Image:
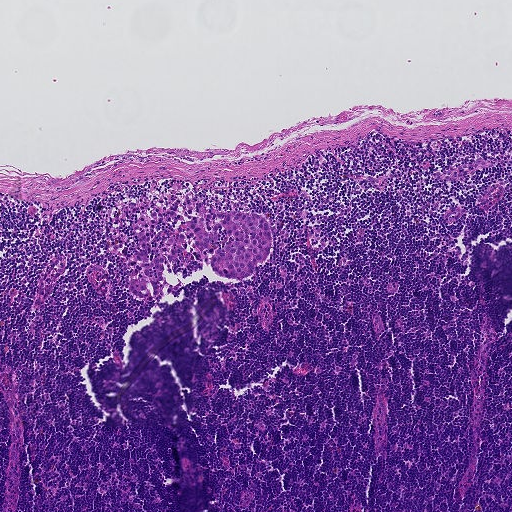
H&E-stained section of a sentinel lymph node (breast cancer), from a whole-slide image, viewed at about 5×: the field is about 0.93 mm across.
Question:
Which parts of this field are metastatic tumour? Answer with the outline of each region, in pixels.
Answer:
The outlined metastatic tumour's edge, as a closed clockwise path of 23 points: (201, 204), (210, 214), (266, 217), (269, 252), (253, 274), (242, 281), (212, 270), (206, 262), (163, 263), (168, 283), (180, 284), (175, 296), (152, 300), (133, 295), (128, 284), (139, 244), (136, 232), (146, 236), (150, 261), (176, 228), (167, 214), (197, 214), (195, 205).
Tumour covers about 5% of the frame.